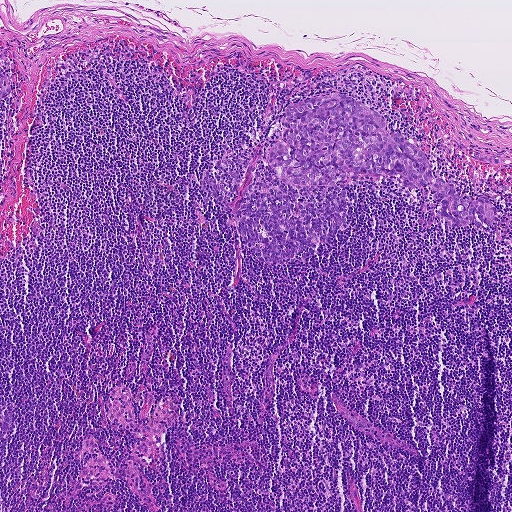
This is a crop of a whole-slide image: an H&E-stained breast-cancer sentinel lymph node section at roughly 5× magnification (the crop spans about 0.93 mm).
Three metastatic tumour regions, each outlined as a closed clockwise path in crop pixels (x, y), largest first: region 1: (339, 94), (380, 113), (387, 130), (399, 133), (424, 152), (435, 175), (455, 185), (461, 198), (489, 197), (496, 214), (491, 227), (449, 226), (437, 213), (441, 204), (430, 186), (407, 189), (396, 174), (291, 186), (278, 180), (265, 156), (270, 144), (287, 138), (285, 109); region 2: (0, 68), (8, 78), (12, 89), (6, 98), (0, 100); region 3: (474, 154), (482, 156), (487, 155), (496, 157), (501, 159), (502, 161), (500, 162), (494, 163), (483, 162), (478, 160), (474, 156).
About 5% of this field is tumour.